Question: 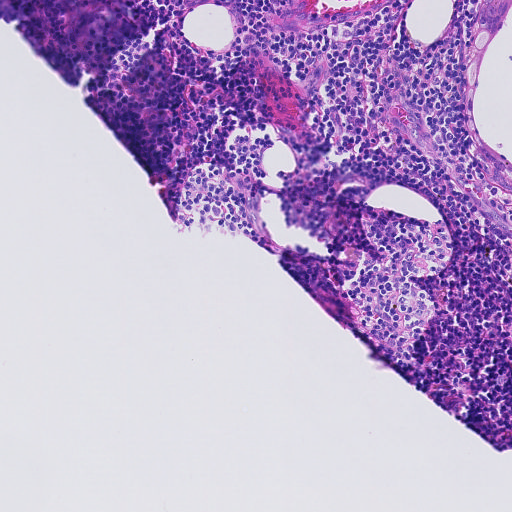
About what magnification does this crop show?

Choices:
 (A) about 40×
 (B) about 20×
 (C) about 2.5×
 (D) about 10×
 (E) about 5×

Answer: (D) about 10×
A 0.46-mm field of an H&E-stained sentinel lymph node from a breast-cancer patient (whole-slide image), shown at about 10×.